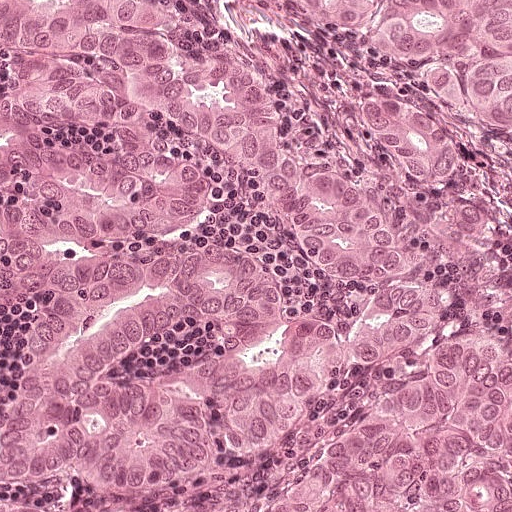
A 0.25-mm field of an H&E-stained sentinel lymph node from a breast-cancer patient (whole-slide image), shown at about 20×.
Question: Is any metastatic breast cancer visible in this crop?
Answer: Yes.
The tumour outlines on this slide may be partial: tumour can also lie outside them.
The outlined metastatic tumour's edge, as a closed clockwise path of 7 points: (510, 332), (511, 511), (235, 511), (300, 465), (343, 412), (388, 382), (432, 358).
The annotated tumour makes up about 10% of the crop.